A 0.46-mm field of an H&E-stained sentinel lymph node from a breast-cancer patient (whole-slide image), shown at about 10×.
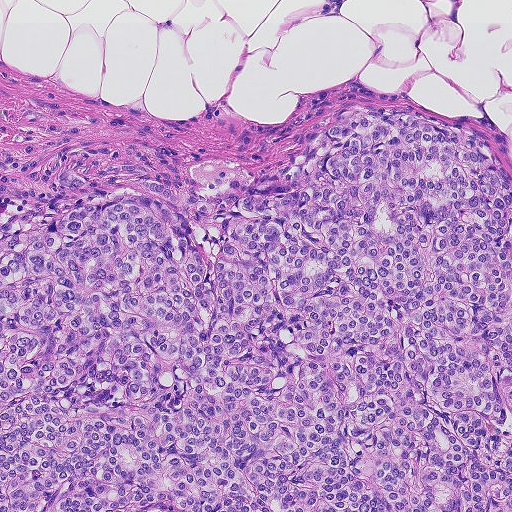
One metastatic tumour region; its boundary, reduced to 12 corners and listed clockwise: (376, 106), (475, 130), (507, 172), (511, 511), (0, 511), (0, 225), (12, 215), (150, 192), (143, 178), (192, 197), (269, 191), (334, 120).
The annotated tumour makes up about 65% of the crop.